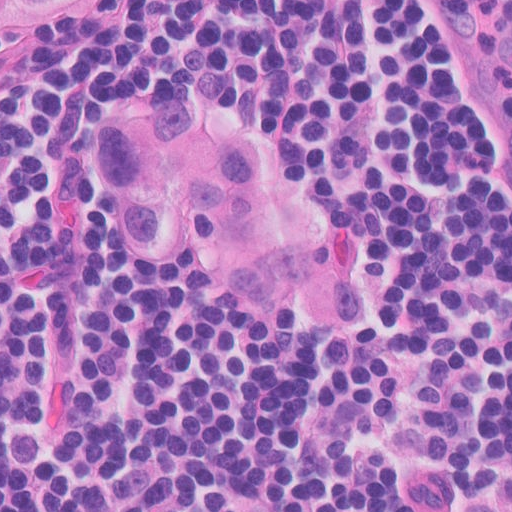
A 0.13-mm field of an H&E-stained sentinel lymph node from a breast-cancer patient (whole-slide image), shown at about 40×.
Outlines of two tumour regions, largest first (closed clockwise paths, crop pixels): region 1: (221, 65), (357, 159), (421, 339), (302, 352), (179, 309), (68, 173), (119, 83); region 2: (0, 0), (224, 0), (164, 47), (0, 111).
About 30% of the image area is annotated as tumour.